Question: 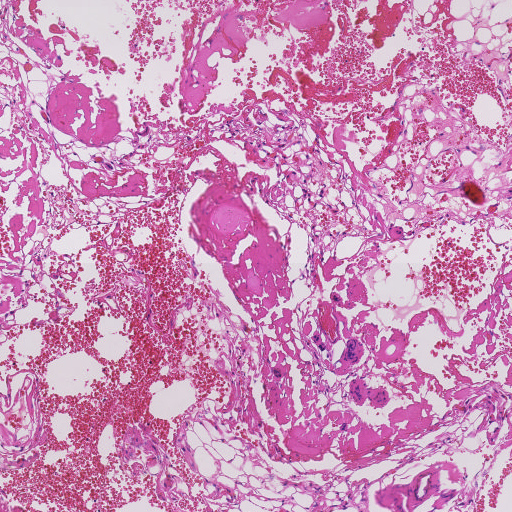
Which magnification is this H&E lymph node field most likely shown at?

Choices:
 (A) about 2.5×
 (B) about 40×
 (C) about 20×
 (D) about 10×
 (E) about 5×

Answer: (E) about 5×
A 0.93-mm field of an H&E-stained sentinel lymph node from a breast-cancer patient (whole-slide image), shown at about 5×.